H&E-stained section of a sentinel lymph node (breast cancer), from a whole-slide image, viewed at about 10×: the field is about 0.5 mm across.
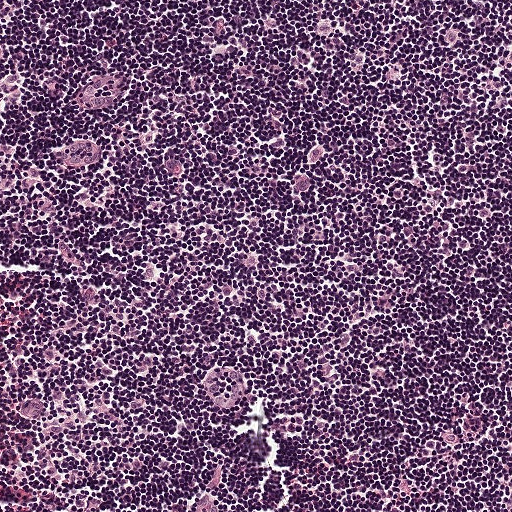
Question: Does this lymph node field contain metastatic tumour?
Answer: No. No metastatic tumour is outlined in this field.